Lymph node section stained with H&E, from a whole-slide image of a breast-cancer sentinel node. Magnification about 2.5×, about 2.0 mm across the frame.
Question: 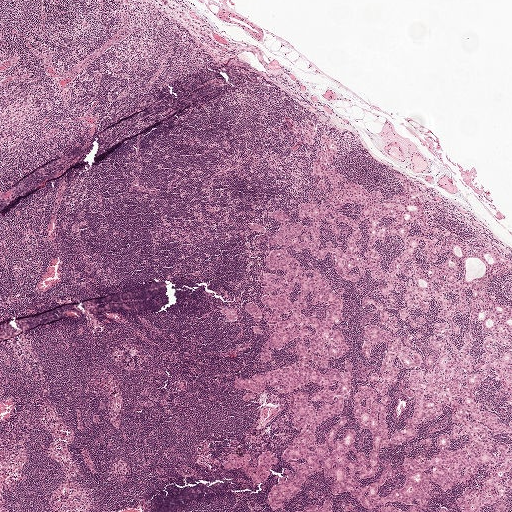
Estimate the proportion of this field that is metastatic tumour.

Choices:
 (A) about 5% or less
 (B) about 10% to 20%
 (C) none: no tumour is outlined
 (D) about 50% or more
 (E) about 25% to 45%

Answer: (B) about 10% to 20%
Five metastatic tumour regions, each outlined as a closed clockwise path in crop pixels (x, y), largest first: region 1: (270, 450), (276, 455), (276, 462), (275, 465), (271, 464), (266, 480), (257, 483), (252, 481), (241, 468), (232, 470), (226, 468), (222, 464), (230, 453), (242, 455), (244, 453), (250, 457), (250, 460), (247, 463), (251, 466), (257, 464), (260, 453); region 2: (289, 120), (292, 120), (298, 124), (302, 130), (304, 129), (306, 121), (309, 121), (311, 122), (315, 132), (315, 135), (312, 144), (308, 144), (302, 141), (301, 138), (290, 123); region 3: (323, 501), (328, 502), (330, 506), (331, 511), (291, 511), (301, 510), (306, 505), (318, 506), (321, 505); region 4: (223, 307), (233, 309), (237, 315), (237, 319), (233, 320), (226, 320), (218, 311); region 5: (249, 223), (257, 223), (263, 225), (265, 228), (264, 234), (259, 234), (252, 231), (246, 226).
One more annotated tumour region covers about 20% of the frame and lies mostly in its bottom right.
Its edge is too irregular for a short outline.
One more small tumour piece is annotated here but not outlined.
About 20% of the field is tumour.